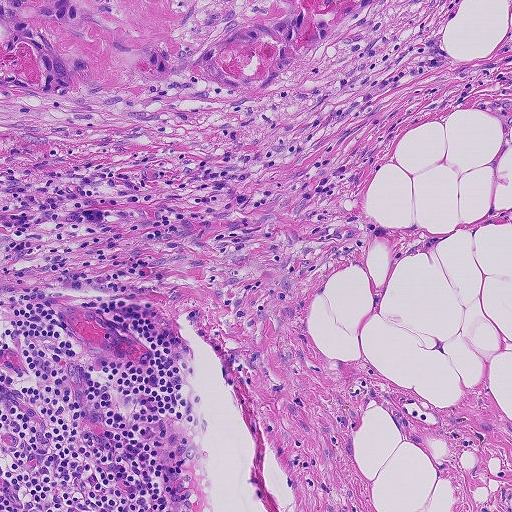
A 0.46-mm field of an H&E-stained sentinel lymph node from a breast-cancer patient (whole-slide image), shown at about 10×.
The outlined metastatic tumour's edge, as a closed clockwise path of 8 points: (0, 0), (388, 0), (304, 74), (263, 98), (212, 104), (139, 96), (92, 107), (0, 89).
The annotated tumour makes up about 15% of the crop.